A 1.9-mm field of an H&E-stained sentinel lymph node from a breast-cancer patient (whole-slide image), shown at about 2.5×.
Image:
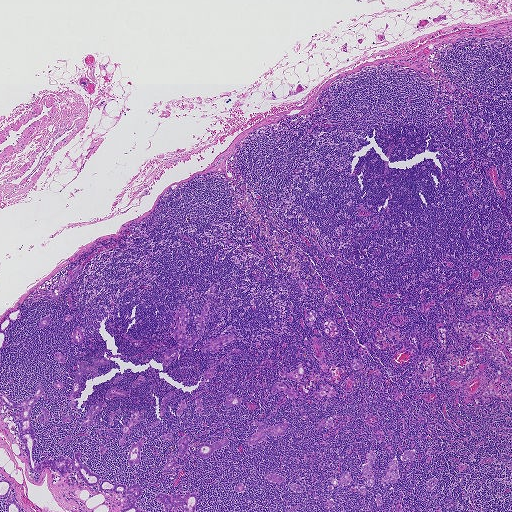
Question:
Is any metastatic breast cancer visible in this crop?
Answer:
Yes.
The eight largest tumour regions' boundaries, simplified and listed clockwise, largest first: region 1: (41, 384), (43, 397), (34, 404), (30, 417), (35, 432), (34, 461), (36, 463), (62, 456), (71, 459), (74, 457), (74, 451), (78, 451), (81, 452), (79, 458), (85, 466), (98, 476), (98, 485), (97, 483), (86, 484), (78, 472), (69, 470), (62, 475), (48, 467), (41, 473), (35, 473), (29, 466), (18, 434), (18, 425), (11, 414), (21, 411), (10, 408), (0, 400), (0, 391), (17, 403), (34, 396), (36, 387); region 2: (202, 306), (204, 306), (207, 307), (207, 310), (205, 316), (205, 327), (201, 335), (191, 346), (180, 347), (173, 336), (172, 333), (175, 328), (177, 314), (183, 307), (186, 308), (188, 310), (190, 319), (187, 324), (186, 332), (188, 335), (190, 335), (198, 330), (196, 324), (198, 321), (194, 317), (195, 314), (200, 313); region 3: (101, 480), (108, 480), (113, 483), (116, 484), (122, 484), (125, 485), (126, 488), (138, 484), (141, 489), (141, 492), (140, 495), (136, 499), (134, 505), (137, 507), (140, 511), (121, 511), (122, 506), (125, 505), (127, 496), (129, 494), (122, 495), (105, 491), (99, 489), (99, 485); region 4: (186, 491), (196, 495), (198, 501), (193, 511), (182, 511), (178, 505), (175, 505), (171, 510), (172, 511), (164, 511), (164, 505), (156, 500), (156, 494), (162, 493), (170, 495), (175, 493), (181, 496), (185, 494); region 5: (103, 357), (108, 360), (108, 363), (106, 365), (97, 367), (97, 373), (91, 374), (89, 372), (83, 374), (80, 379), (80, 388), (77, 393), (76, 396), (73, 399), (75, 401), (75, 404), (73, 406), (67, 406), (71, 399), (68, 399), (74, 383), (75, 377), (73, 372), (78, 368), (77, 364), (80, 362), (83, 361), (87, 366), (90, 366), (92, 360), (95, 359); region 6: (256, 420), (270, 426), (287, 423), (287, 426), (286, 428), (286, 434), (282, 436), (268, 434), (266, 435), (266, 439), (249, 444), (246, 439), (255, 433), (258, 427), (255, 425), (253, 422); region 7: (81, 263), (77, 278), (75, 281), (69, 283), (69, 286), (64, 289), (62, 291), (60, 297), (54, 300), (51, 300), (42, 298), (34, 300), (31, 300), (28, 299), (33, 299), (36, 298), (40, 293), (52, 289), (56, 284), (59, 283), (59, 277), (62, 276), (65, 277), (68, 276); region 8: (373, 450), (376, 453), (372, 466), (374, 480), (372, 487), (369, 487), (366, 485), (360, 469), (361, 465), (367, 462), (366, 456), (367, 453), (370, 451).
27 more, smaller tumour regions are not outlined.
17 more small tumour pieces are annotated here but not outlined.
About 5% of this field is tumour.